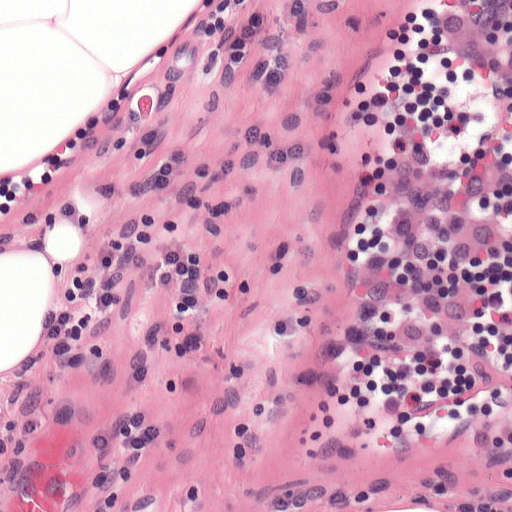
This is a crop of a whole-slide image: an H&E-stained breast-cancer sentinel lymph node section at roughly 20× magnification (the crop spans about 0.25 mm).